Lymph node section stained with H&E, from a whole-slide image of a breast-cancer sentinel node. Magnification about 10×, about 0.5 mm across the frame.
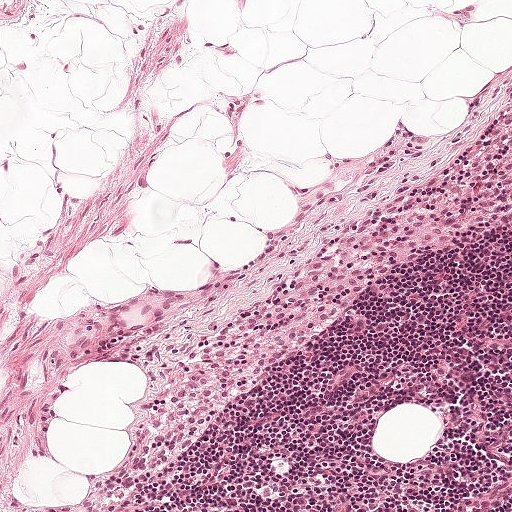
Question: Does this lymph node field contain metastatic tumour?
Answer: No: no metastatic tumour is outlined anywhere in this field.